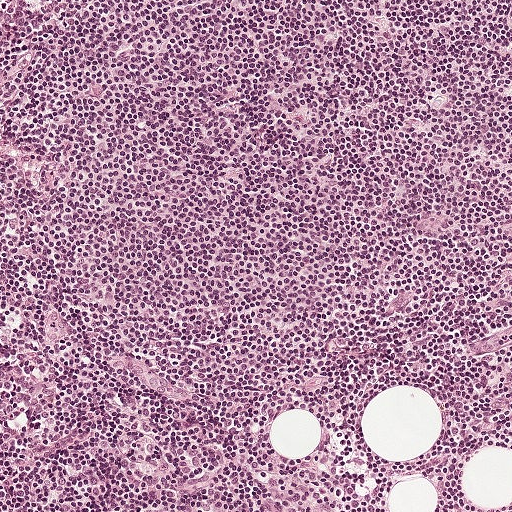
A 0.5-mm field of an H&E-stained sentinel lymph node from a breast-cancer patient (whole-slide image), shown at about 10×.